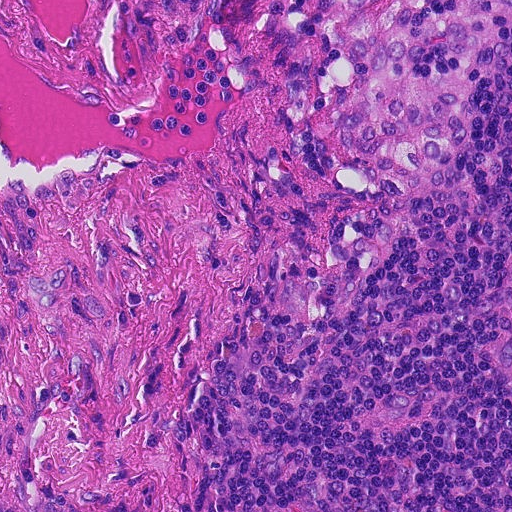
This is a crop of a whole-slide image: an H&E-stained breast-cancer sentinel lymph node section at roughly 20× magnification (the crop spans about 0.23 mm).
Question: Is there metastatic carcinoma in this field?
Answer: No. No metastatic tumour is outlined in this field.